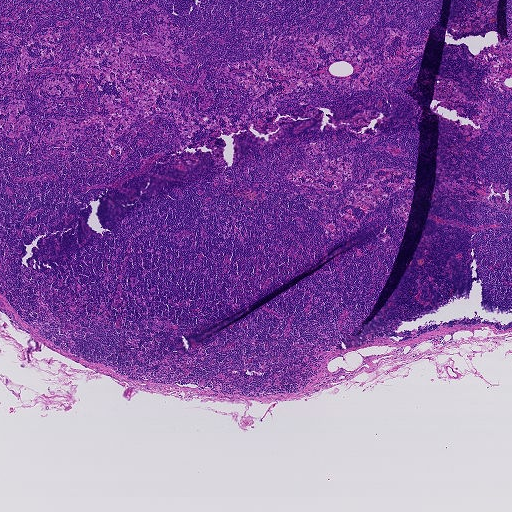
A 1.9-mm field of an H&E-stained sentinel lymph node from a breast-cancer patient (whole-slide image), shown at about 2.5×.